Question: 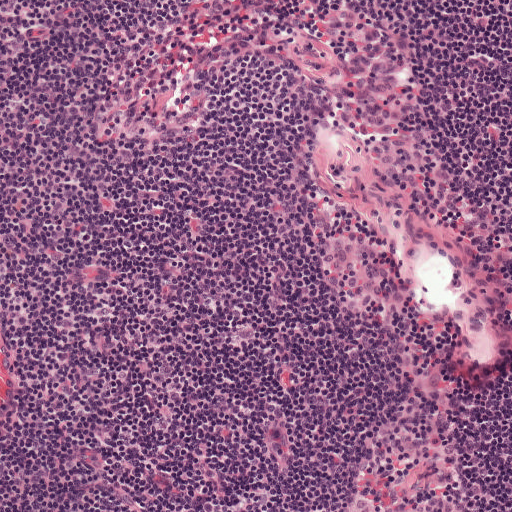
At roughly what magnification is this field shown?

Choices:
 (A) about 40×
 (B) about 2.5×
 (C) about 20×
 (D) about 5×
 (E) about 10×

Answer: (E) about 10×
This is a crop of a whole-slide image: an H&E-stained breast-cancer sentinel lymph node section at roughly 10× magnification (the crop spans about 0.5 mm).